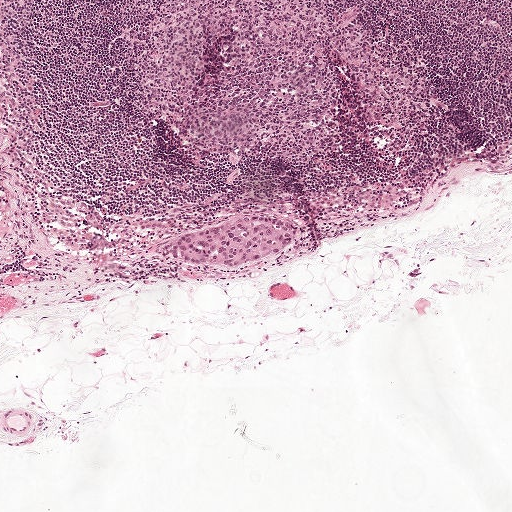
This is a crop of a whole-slide image: an H&E-stained breast-cancer sentinel lymph node section at roughly 5× magnification (the crop spans about 1 mm).
Question: Is any metastatic breast cancer visible in this crop?
Answer: Yes.
One metastatic tumour region; its boundary, reduced to 11 corners and listed clockwise: (238, 214), (269, 217), (294, 225), (298, 232), (297, 240), (280, 259), (238, 275), (196, 271), (164, 251), (162, 242), (169, 234).
Tumour covers under 5% of the frame.